H&E-stained section of a sentinel lymph node (breast cancer), from a whole-slide image, viewed at about 20×: the field is about 0.25 mm across.
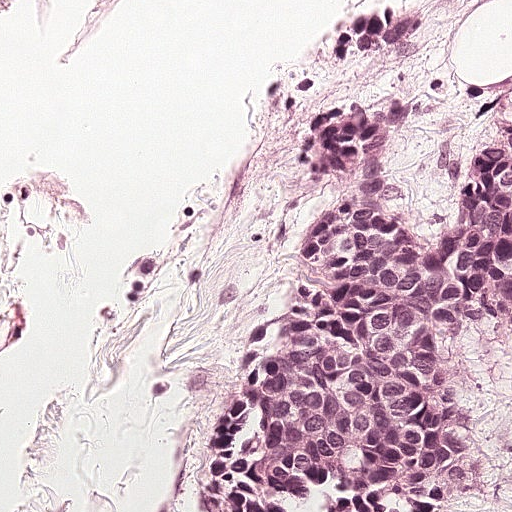
Question: Where is the metastatic tumour in this field?
Answer: The outlined metastatic tumour's edge, as a closed clockwise path of 24 points: (332, 0), (414, 0), (387, 149), (401, 186), (436, 216), (454, 214), (510, 88), (511, 323), (466, 316), (460, 330), (501, 404), (500, 442), (474, 484), (428, 511), (216, 506), (208, 436), (321, 179), (290, 156), (288, 136), (313, 100), (368, 80), (367, 56), (306, 40), (308, 14).
About 35% of this field is tumour.